H&E-stained section of a sentinel lymph node (breast cancer), from a whole-slide image, viewed at about 2.5×: the field is about 1.9 mm across.
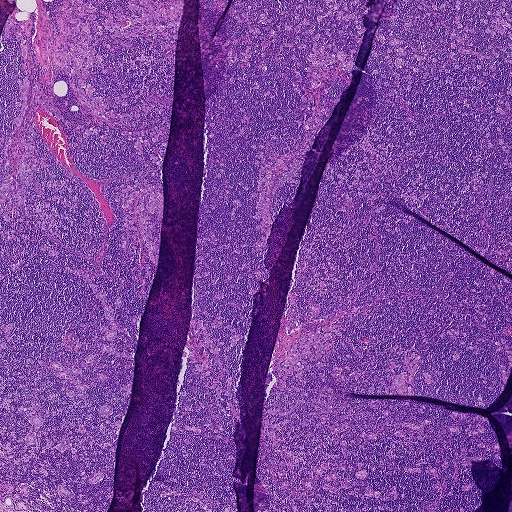
This field holds annotated metastatic tumour.
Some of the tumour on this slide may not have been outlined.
Outlines of five tumour regions, largest first (closed clockwise paths, crop pixels): region 1: (511, 0), (511, 275), (405, 209), (511, 280), (511, 364), (502, 394), (482, 409), (355, 394), (486, 417), (501, 470), (473, 462), (483, 491), (474, 511), (253, 511), (265, 381), (296, 255), (386, 3); region 2: (183, 0), (174, 64), (133, 37), (91, 79), (131, 104), (111, 108), (169, 134), (132, 396), (111, 416), (120, 430), (75, 397), (36, 433), (42, 447), (77, 448), (42, 454), (46, 486), (77, 495), (101, 472), (115, 484), (106, 511), (8, 511), (0, 501), (0, 382), (23, 393), (26, 357), (78, 363), (106, 324), (58, 257), (0, 278), (0, 152), (24, 72), (19, 41), (3, 34), (10, 13), (25, 20), (33, 75), (62, 115), (89, 113), (50, 54), (56, 4); region 3: (198, 5), (369, 6), (355, 61), (360, 68), (351, 71), (307, 154), (299, 185), (285, 184), (272, 199), (263, 261), (269, 278), (253, 294), (247, 336), (220, 356), (232, 377), (231, 400), (221, 398), (228, 417), (221, 434), (204, 429), (187, 444), (184, 429), (174, 434), (169, 428), (174, 408), (186, 404), (183, 420), (190, 425), (206, 420), (215, 399), (185, 344), (204, 101), (227, 51), (221, 19); region 4: (12, 322), (16, 326), (15, 338), (12, 344), (2, 350), (0, 349), (0, 341), (5, 340), (1, 336), (0, 324); region 5: (199, 496), (209, 505), (212, 509), (213, 511), (192, 511), (195, 507), (192, 503), (185, 500), (189, 497).
Region 2 encloses a non-tumour hole of about 10% of its area.
The annotated tumour makes up about 70% of the crop.